Image:
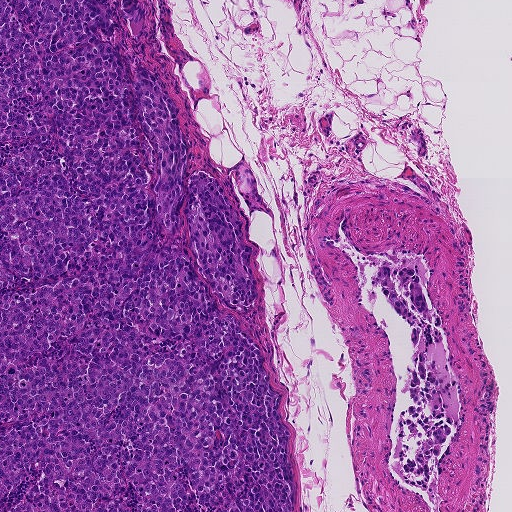
Lymph node section stained with H&E, from a whole-slide image of a breast-cancer sentinel node. Magnification about 5×, about 0.93 mm across the frame.
Question:
Does this lymph node field contain metastatic tumour?
Answer:
Yes.
Boundaries of three metastatic tumour regions, simplified and listed clockwise, largest first: region 1: (0, 0), (111, 0), (118, 27), (102, 40), (165, 85), (188, 152), (185, 180), (206, 172), (244, 220), (258, 302), (239, 312), (216, 298), (224, 314), (261, 346), (269, 384), (285, 394), (295, 511), (0, 511), (0, 237), (9, 232), (0, 227), (0, 164), (28, 144), (4, 144); region 2: (242, 162), (253, 174), (259, 209), (249, 210), (240, 196), (236, 173), (234, 170), (230, 173), (235, 164); region 3: (120, 0), (140, 1), (145, 5), (146, 22), (134, 23), (124, 20).
One more annotated tumour region covers about 5% of the frame and lies mostly in its bottom right.
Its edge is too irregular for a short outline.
The annotated tumour makes up about 45% of the crop.